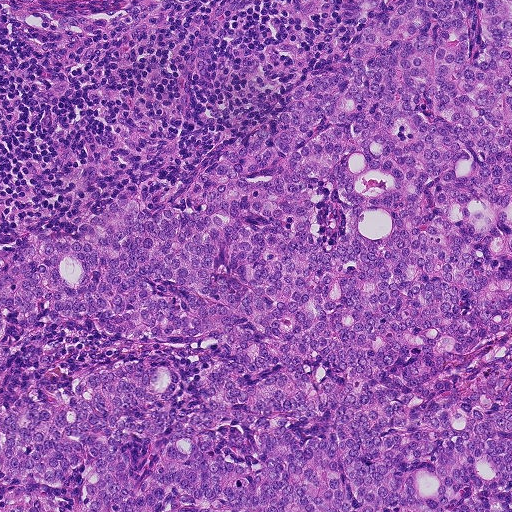
A 0.46-mm field of an H&E-stained sentinel lymph node from a breast-cancer patient (whole-slide image), shown at about 10×.
Question: Show where the tumour is in this image.
Answer: Metastatic tumour outline, simplified to 20 points and listed clockwise in crop pixels (x, y): (354, 0), (511, 0), (511, 511), (1, 511), (0, 405), (57, 393), (100, 361), (160, 348), (190, 368), (207, 346), (118, 342), (67, 325), (30, 324), (0, 340), (0, 253), (37, 228), (72, 232), (115, 197), (168, 199), (338, 60).
About 75% of this field is tumour.